Question: 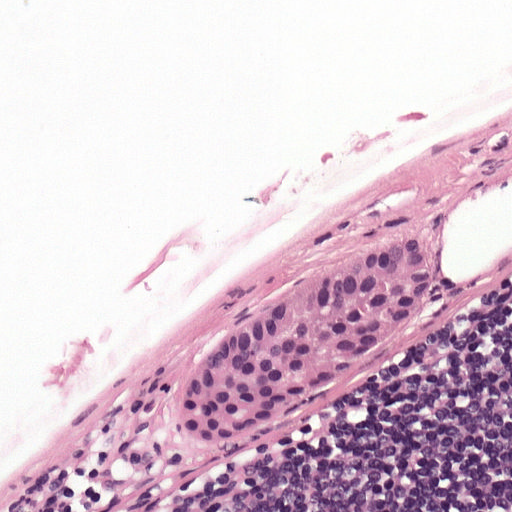
This is a crop of a whole-slide image: an H&E-stained breast-cancer sentinel lymph node section at roughly 20× magnification (the crop spans about 0.25 mm).
About how much of this crop is taken up by metastatic carcinoma?

Choices:
 (A) about 50% or more
 (B) about 25% to 45%
 (C) none: no tumour is outlined
 (D) about 10% to 20%
 (E) about 5% or less

Answer: (D) about 10% to 20%
About 10% of the field is tumour.
The outlined metastatic tumour's edge, as a closed clockwise path of 10 points: (413, 232), (430, 246), (425, 306), (322, 392), (231, 446), (182, 436), (172, 406), (202, 359), (236, 318), (352, 238).